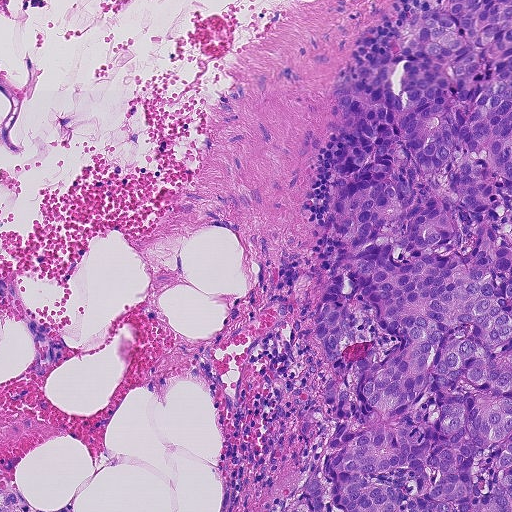
This is a crop of a whole-slide image: an H&E-stained breast-cancer sentinel lymph node section at roughly 10× magnification (the crop spans about 0.46 mm).
Metastatic tumour outline, simplified to 13 points and listed clockwise in crop pixels (x, y): (511, 0), (511, 511), (312, 511), (305, 478), (338, 420), (324, 405), (331, 362), (318, 321), (338, 240), (325, 222), (341, 161), (333, 98), (420, 4).
About 35% of this field is tumour.